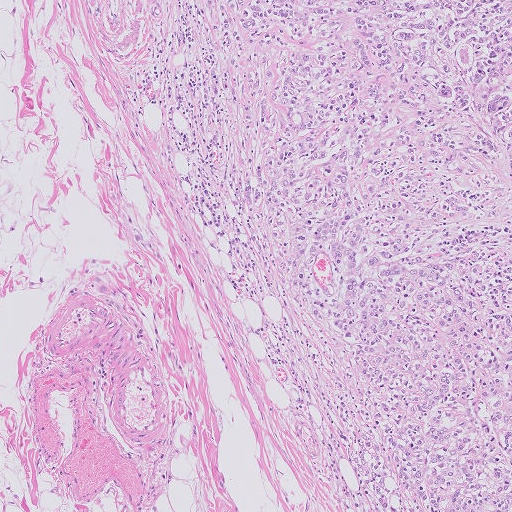
Lymph node section stained with H&E, from a whole-slide image of a breast-cancer sentinel node. Magnification about 5×, about 1.0 mm across the frame.
Tumour region outline (a closed clockwise path, crop pixels): (511, 0), (511, 511), (379, 511), (320, 448), (178, 124), (176, 2).
About 50% of this field is tumour.